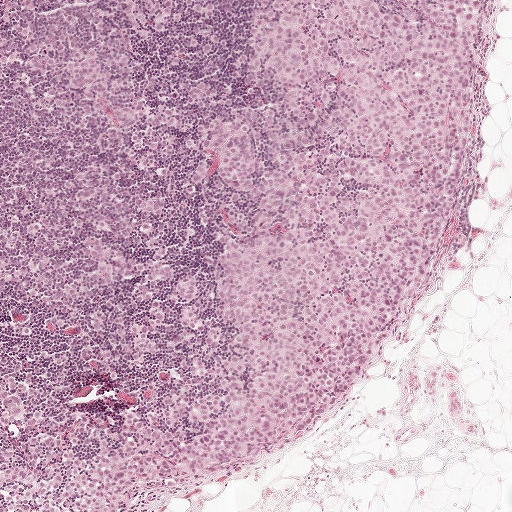
Lymph node section stained with H&E, from a whole-slide image of a breast-cancer sentinel node. Magnification about 5×, about 1 mm across the frame.
Metastatic tumour is annotated in this field.
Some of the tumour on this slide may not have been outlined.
Tumour region outline (a closed clockwise path, crop pixels): (12, 0), (491, 0), (454, 238), (351, 402), (253, 467), (140, 511), (0, 511), (0, 32).
The annotated tumour makes up about 80% of the crop.